Image:
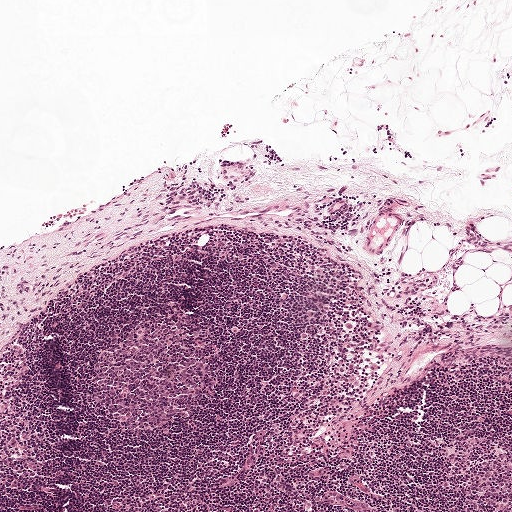
H&E-stained section of a sentinel lymph node (breast cancer), from a whole-slide image, viewed at about 5×: the field is about 1 mm across.
Question:
Is there metastatic carcinoma in this field?
Answer:
No: no metastatic tumour is outlined anywhere in this field.